A 0.46-mm field of an H&E-stained sentinel lymph node from a breast-cancer patient (whole-slide image), shown at about 10×.
Image:
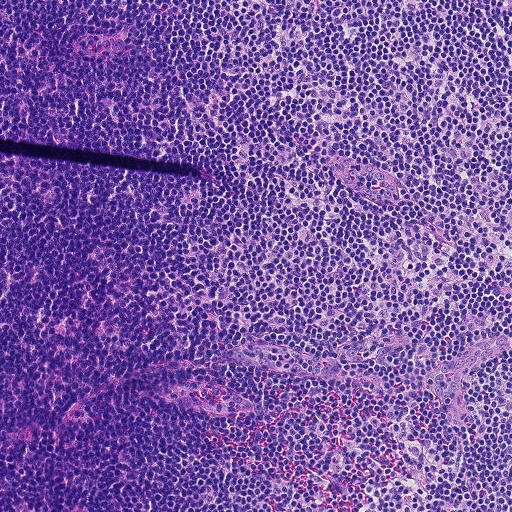
Question:
Does this lymph node field contain metastatic tumour?
Answer:
No: no metastatic tumour is outlined anywhere in this field.